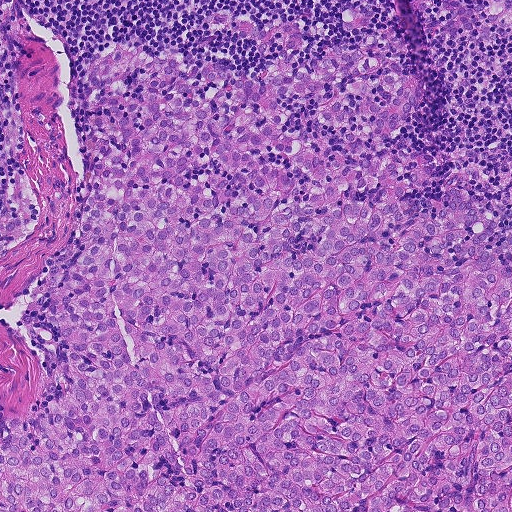
This is a crop of a whole-slide image: an H&E-stained breast-cancer sentinel lymph node section at roughly 10× magnification (the crop spans about 0.46 mm).
Metastatic tumour outline, simplified to 23 points and listed clockwise in crop pixels (x, y): (254, 22), (302, 26), (291, 69), (371, 48), (424, 80), (386, 144), (434, 158), (416, 209), (432, 220), (455, 181), (491, 244), (507, 234), (511, 511), (0, 511), (0, 429), (70, 381), (48, 265), (79, 227), (85, 100), (112, 46), (266, 80), (286, 62), (258, 54).
About 75% of the image area is annotated as tumour.